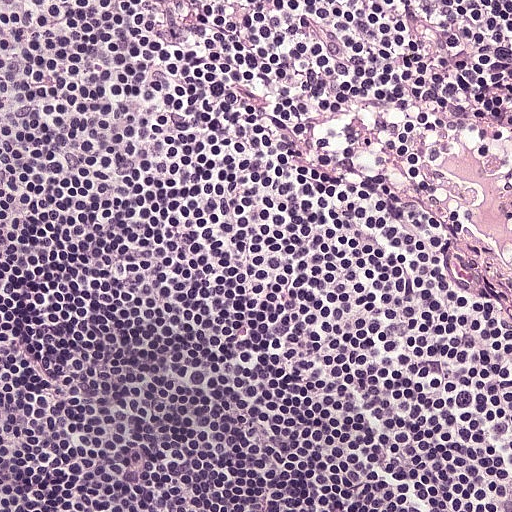
A 0.25-mm field of an H&E-stained sentinel lymph node from a breast-cancer patient (whole-slide image), shown at about 20×.
Question: Is there metastatic carcinoma in this field?
Answer: No, this field holds no outlined metastasis.